Lymph node section stained with H&E, from a whole-slide image of a breast-cancer sentinel node. Magnification about 10×, about 0.5 mm across the frame.
Image:
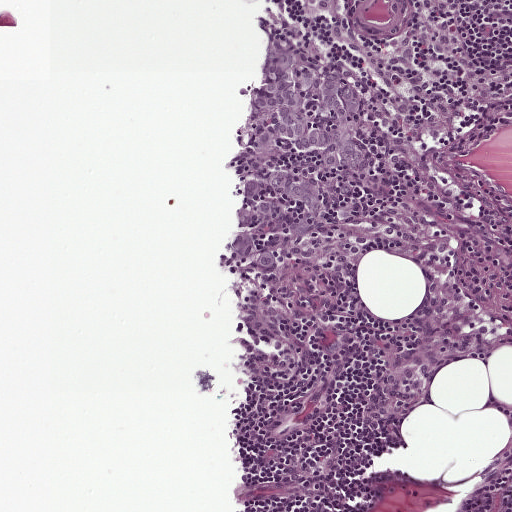
Question:
Where is the metastatic tumour in this field? Give each region's outline as (x, y) pixel points.
Answer:
Boundaries of three metastatic tumour regions, simplified and listed clockwise, largest first: region 1: (282, 48), (314, 72), (340, 76), (358, 96), (362, 108), (356, 134), (368, 157), (368, 173), (330, 167), (326, 150), (300, 148), (280, 136), (266, 146), (252, 147), (246, 140), (280, 124), (272, 108), (247, 105), (237, 96), (246, 84), (262, 82), (270, 49); region 2: (270, 169), (284, 169), (295, 176), (321, 200), (323, 207), (322, 213), (300, 200), (286, 198), (275, 193), (270, 181); region 3: (249, 179), (256, 180), (260, 188), (257, 195), (245, 199), (244, 208), (269, 197), (279, 212), (248, 225), (236, 225), (235, 211), (244, 188).
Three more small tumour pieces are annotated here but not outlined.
The annotated tumour makes up about 5% of the crop.